Question: 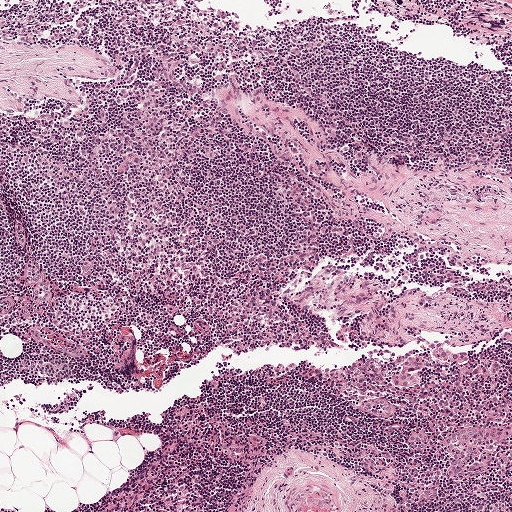
A 1-mm field of an H&E-stained sentinel lymph node from a breast-cancer patient (whole-slide image), shown at about 5×.
Estimate the proportion of this field that is metastatic tumour.

Choices:
 (A) about 10% to 20%
 (B) about 50% or more
 (C) none: no tumour is outlined
 (D) about 5% or less
 (E) about 25% to 45%

Answer: (D) about 5% or less
Under 5% of the field is tumour.
Boundaries of two metastatic tumour regions, simplified and listed clockwise, largest first: region 1: (414, 352), (421, 353), (423, 357), (423, 366), (418, 370), (418, 373), (423, 375), (423, 379), (412, 390), (397, 390), (390, 384), (391, 375), (396, 370), (401, 368), (402, 362), (406, 357); region 2: (436, 344), (451, 350), (463, 350), (470, 355), (469, 359), (465, 362), (457, 364), (442, 363), (429, 352).